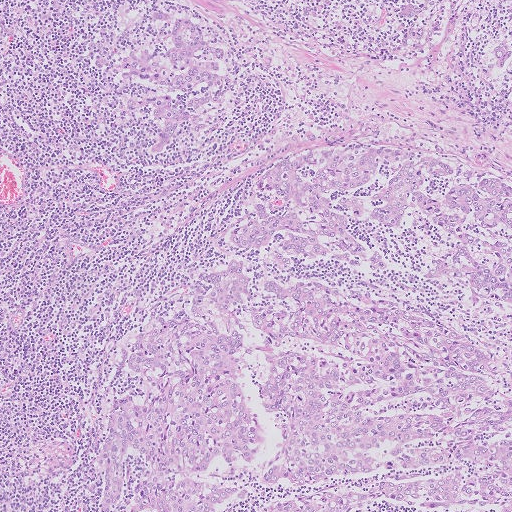
H&E-stained section of a sentinel lymph node (breast cancer), from a whole-slide image, viewed at about 5×: the field is about 1.0 mm across.
Three metastatic tumour regions, each outlined as a closed clockwise path in crop pixels (x, y), largest first: region 1: (347, 145), (511, 175), (511, 511), (78, 511), (96, 476), (94, 439), (119, 348), (194, 278), (225, 264), (227, 231), (261, 169); region 2: (186, 13), (206, 22), (224, 39), (238, 59), (241, 85), (225, 102), (201, 112), (173, 147), (154, 159), (132, 155), (138, 131), (134, 110), (120, 90), (102, 76), (109, 55), (127, 42), (148, 39); region 3: (389, 0), (511, 0), (511, 111), (448, 58), (415, 54), (396, 44), (384, 20).
Tumour covers about 55% of the frame.